Question: 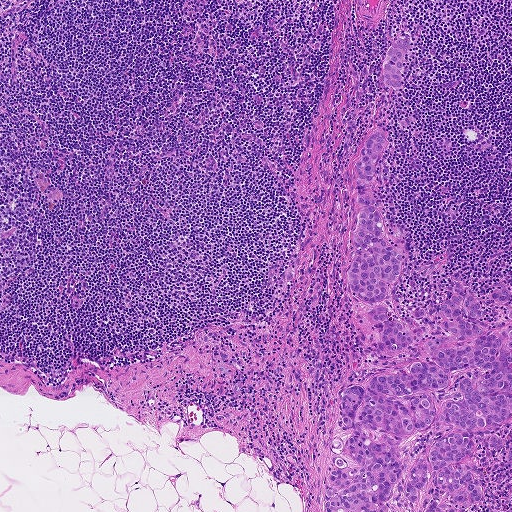
This is a crop of a whole-slide image: an H&E-stained breast-cancer sentinel lymph node section at roughly 5× magnification (the crop spans about 0.93 mm).
About how much of this crop is taken up by metastatic carcinoma?

Choices:
 (A) about 25% to 45%
 (B) about 10% to 20%
 (C) none: no tumour is outlined
 (D) about 50% or more
 (E) about 5% or less

Answer: (B) about 10% to 20%
Three metastatic tumour regions, each outlined as a closed clockwise path in crop pixels (x, y), largest first: region 1: (376, 131), (387, 146), (376, 204), (407, 259), (386, 304), (412, 318), (415, 307), (448, 299), (458, 281), (480, 298), (488, 329), (511, 324), (511, 423), (505, 450), (473, 452), (484, 497), (466, 511), (422, 511), (429, 477), (416, 503), (404, 500), (435, 428), (402, 440), (407, 468), (390, 511), (323, 510), (327, 439), (353, 436), (337, 423), (343, 390), (434, 364), (421, 343), (400, 354), (372, 350), (379, 328), (346, 273), (352, 163); region 2: (398, 34), (410, 39), (410, 52), (404, 64), (403, 89), (390, 89), (383, 80), (380, 68), (390, 43); region 3: (504, 286), (511, 289), (511, 294), (509, 300), (506, 303), (511, 307), (511, 323), (506, 313), (509, 309), (498, 304), (488, 298), (492, 288).
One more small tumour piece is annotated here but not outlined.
About 15% of the field is tumour.